Question: 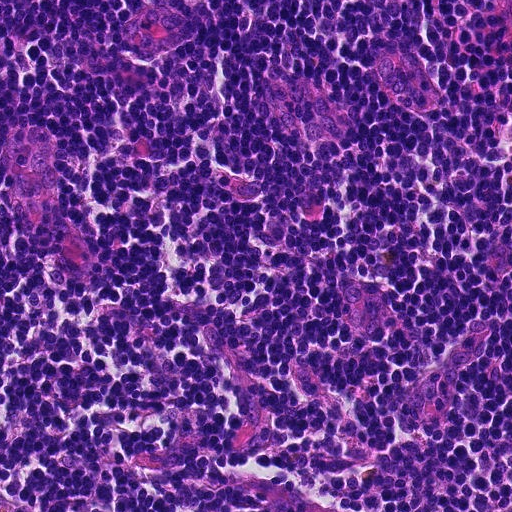
Which magnification is this H&E lymph node field most likely shown at?

Choices:
 (A) about 20×
 (B) about 2.5×
 (C) about 10×
 (D) about 5×
 (E) about 40×

Answer: (A) about 20×
H&E-stained section of a sentinel lymph node (breast cancer), from a whole-slide image, viewed at about 20×: the field is about 0.23 mm across.